Question: 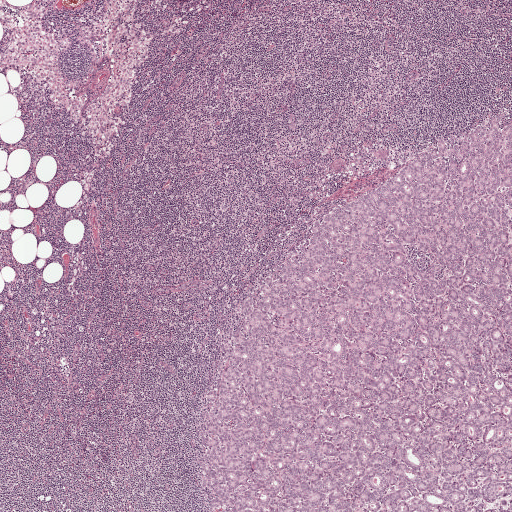
A 2.0-mm field of an H&E-stained sentinel lymph node from a breast-cancer patient (whole-slide image), shown at about 2.5×.
Roughly what share of this field is metastatic tumour?

Choices:
 (A) none: no tumour is outlined
 (B) about 25% to 45%
 (C) about 5% or less
 (D) about 10% to 20%
 (E) about 50% or more

Answer: (B) about 25% to 45%
About 35% of the field is tumour.
Metastatic tumour outline, simplified to 10 points and listed clockwise in crop pixels (x, y): (508, 112), (498, 124), (511, 122), (511, 511), (210, 511), (196, 477), (196, 413), (224, 325), (292, 235), (437, 140).